This is a crop of a whole-slide image: an H&E-stained breast-cancer sentinel lymph node section at roughly 10× magnification (the crop spans about 0.46 mm).
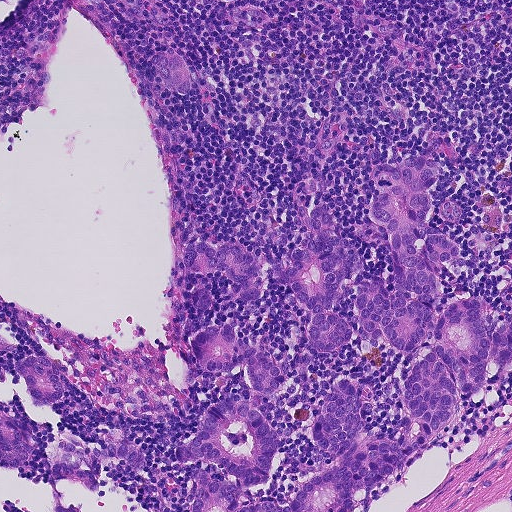
Tumour region outline (a closed clockwise path, crop pixels): (178, 52), (185, 59), (191, 76), (190, 92), (173, 95), (160, 85), (154, 69), (160, 53).
One more annotated tumour region covers about 20% of the frame and lies mostly in its bottom right.
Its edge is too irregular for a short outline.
About 20% of the image area is annotated as tumour.